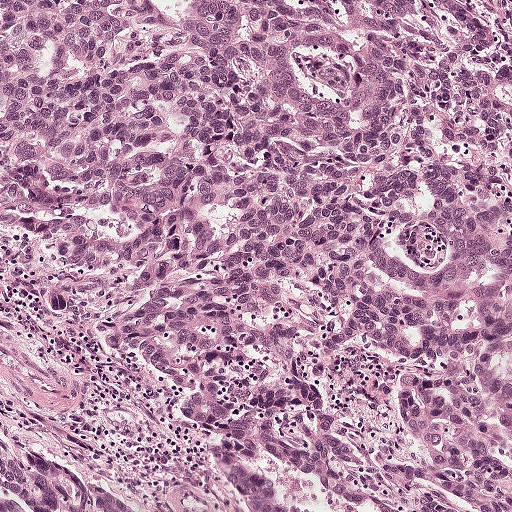
Lymph node section stained with H&E, from a whole-slide image of a breast-cancer sentinel node. Magnification about 10×, about 0.5 mm across the frame.
This field holds annotated metastatic tumour.
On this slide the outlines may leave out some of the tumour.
Tumour region outline (a closed clockwise path, crop pixels): (0, 0), (447, 0), (390, 83), (381, 160), (390, 239), (379, 292), (356, 331), (322, 301), (177, 380), (128, 366), (58, 323), (1, 268).
About 50% of the image area is annotated as tumour.